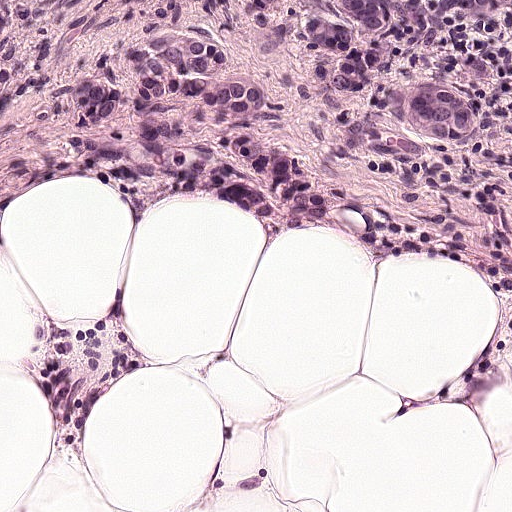
A 0.25-mm field of an H&E-stained sentinel lymph node from a breast-cancer patient (whole-slide image), shown at about 20×.
Two metastatic tumour regions, each outlined as a closed clockwise path in crop pixels (x, y), largest first: region 1: (511, 0), (511, 181), (383, 144), (311, 109), (257, 2); region 2: (0, 0), (92, 0), (76, 30), (56, 44), (57, 54), (40, 63), (24, 98), (0, 119).
Tumour covers about 15% of the frame.